Question: 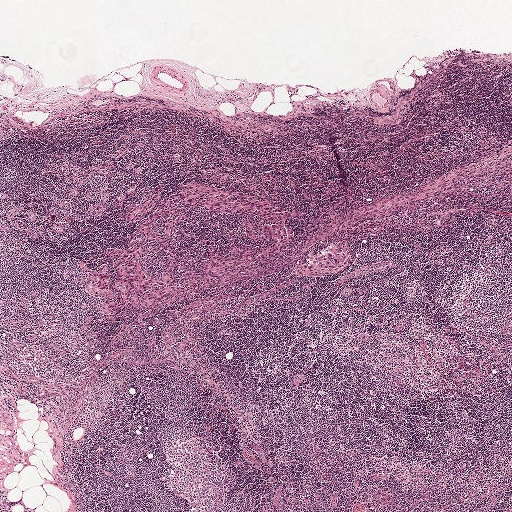
A 2.0-mm field of an H&E-stained sentinel lymph node from a breast-cancer patient (whole-slide image), shown at about 2.5×.
What fraction of the image area is metastatic tumour?

Choices:
 (A) about 25% to 45%
 (B) none: no tumour is outlined
 (C) about 10% to 20%
 (D) about 5% or less
 (E) about 50% or more

Answer: (D) about 5% or less
About 5% of the field is tumour.
Two metastatic tumour regions, each outlined as a closed clockwise path in crop pixels (x, y), largest first: region 1: (189, 174), (258, 195), (297, 210), (297, 216), (289, 216), (292, 239), (272, 255), (174, 297), (124, 309), (108, 323), (97, 307), (101, 298), (82, 290), (83, 275), (75, 263), (81, 260), (94, 270), (102, 250), (124, 245), (132, 225), (124, 217), (160, 184), (161, 197), (171, 195); region 2: (337, 240), (344, 240), (350, 263), (338, 273), (331, 275), (297, 276), (289, 274), (288, 268), (290, 263), (307, 252), (326, 248), (327, 244).